This is a crop of a whole-slide image: an H&E-stained breast-cancer sentinel lymph node section at roughly 20× magnification (the crop spans about 0.23 mm).
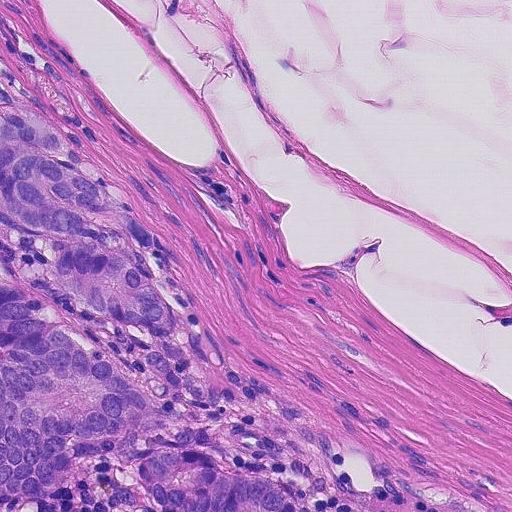
Three metastatic tumour regions, each outlined as a closed clockwise path in crop pixels (x, y), largest first: region 1: (0, 88), (30, 105), (49, 128), (96, 165), (154, 234), (158, 246), (140, 246), (165, 322), (136, 328), (107, 323), (81, 308), (44, 276), (54, 248), (42, 236), (0, 223); region 2: (0, 279), (35, 294), (48, 321), (146, 389), (144, 419), (132, 447), (100, 452), (75, 468), (58, 493), (0, 497); region 3: (150, 449), (210, 452), (220, 466), (278, 484), (303, 511), (172, 511), (145, 494), (133, 466).
Tumour covers about 20% of the frame.